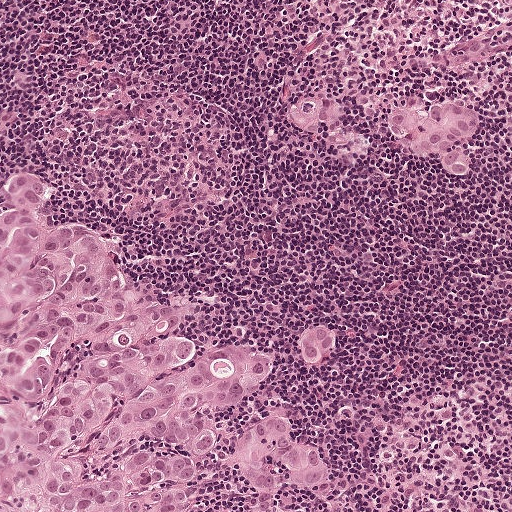
Lymph node section stained with H&E, from a whole-slide image of a breast-cancer sentinel node. Magnification about 10×, about 0.5 mm across the frame.
This field holds annotated metastatic tumour.
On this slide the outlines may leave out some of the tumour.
Boundaries of four metastatic tumour regions, simplified and listed clockwise, largest first: region 1: (33, 167), (48, 178), (54, 219), (87, 230), (140, 287), (166, 292), (205, 355), (254, 344), (280, 361), (248, 419), (292, 413), (321, 448), (334, 495), (277, 507), (208, 462), (202, 509), (0, 511), (0, 217), (17, 207), (9, 171); region 2: (462, 100), (477, 108), (482, 116), (480, 134), (467, 144), (469, 172), (460, 177), (448, 175), (432, 160), (406, 152), (388, 134), (388, 117), (393, 113), (410, 106); region 3: (324, 92), (343, 104), (343, 123), (333, 134), (320, 135), (312, 131), (291, 126), (288, 123), (288, 115), (293, 106), (298, 105), (304, 110), (313, 110), (317, 106), (317, 102), (311, 98), (313, 94); region 4: (329, 324), (333, 326), (335, 330), (335, 354), (318, 364), (306, 364), (300, 361), (301, 341), (305, 325).
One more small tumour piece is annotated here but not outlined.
The annotated tumour makes up about 30% of the crop.